Lymph node section stained with H&E, from a whole-slide image of a breast-cancer sentinel node. Magnification about 2.5×, about 2.0 mm across the frame.
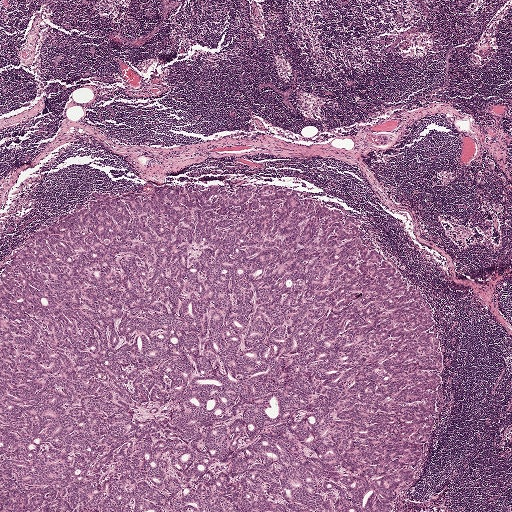
One metastatic tumour region; its boundary, reduced to 10 corners and listed clockwise: (273, 182), (349, 215), (428, 298), (442, 346), (434, 435), (389, 511), (0, 511), (0, 274), (22, 241), (93, 191).
About 50% of this field is tumour.